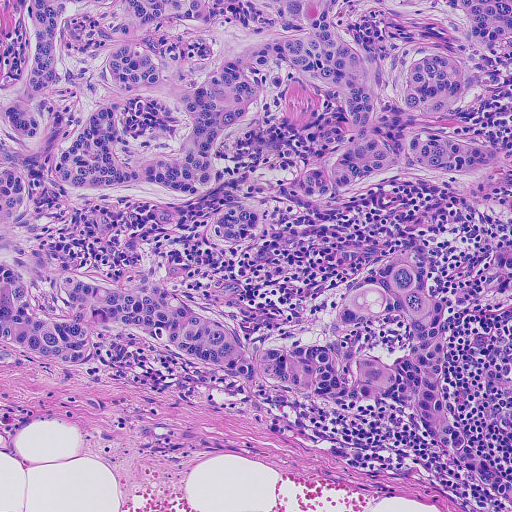
A 0.46-mm field of an H&E-stained sentinel lymph node from a breast-cancer patient (whole-slide image), shown at about 10×.
Two metastatic tumour regions, each outlined as a closed clockwise path in crop pixels (x, y), largest first: region 1: (0, 0), (352, 0), (384, 92), (401, 97), (424, 54), (474, 58), (474, 91), (439, 130), (511, 150), (511, 169), (458, 182), (405, 172), (326, 212), (273, 205), (242, 244), (213, 230), (212, 212), (243, 196), (230, 186), (197, 198), (42, 184), (31, 224), (90, 278), (138, 270), (267, 346), (316, 342), (345, 286), (412, 242), (446, 292), (446, 398), (511, 484), (511, 504), (394, 400), (344, 408), (102, 322), (80, 366), (0, 339); region 2: (366, 0), (511, 0), (511, 38), (485, 51), (470, 40), (466, 23), (455, 8), (439, 2), (404, 11), (386, 8).
The annotated tumour makes up about 50% of the crop.